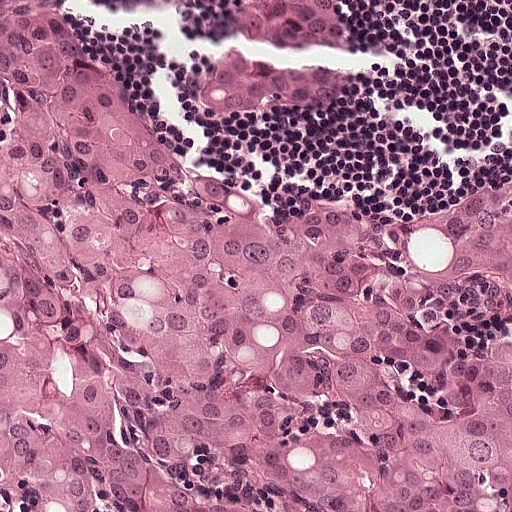
A 0.25-mm field of an H&E-stained sentinel lymph node from a breast-cancer patient (whole-slide image), shown at about 20×.
Metastatic tumour is annotated in this field.
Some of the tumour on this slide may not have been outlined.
Tumour region outline (a closed clockwise path, crop pixels): (0, 0), (63, 0), (198, 168), (273, 214), (326, 193), (425, 208), (511, 164), (511, 511), (0, 511), (0, 346), (16, 330), (0, 310).
The annotated tumour makes up about 70% of the crop.